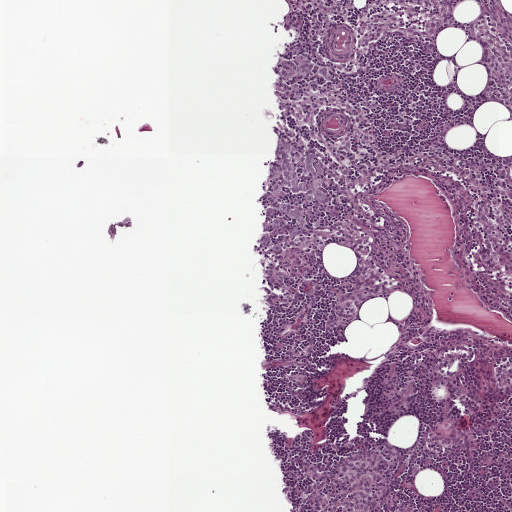
A 1-mm field of an H&E-stained sentinel lymph node from a breast-cancer patient (whole-slide image), shown at about 5×.
Boundaries of four metastatic tumour regions, simplified and listed clockwise, largest first: region 1: (279, 142), (285, 142), (301, 154), (314, 156), (323, 166), (325, 172), (322, 185), (328, 196), (328, 204), (309, 202), (307, 193), (294, 192), (284, 186), (277, 191), (270, 192), (267, 188), (284, 180), (283, 174), (280, 172), (267, 170), (262, 166), (267, 160), (275, 159); region 2: (301, 54), (307, 54), (313, 58), (314, 64), (312, 70), (304, 75), (296, 74), (291, 78), (284, 78), (280, 72), (280, 65), (297, 58); region 3: (279, 202), (286, 203), (292, 206), (304, 218), (305, 221), (305, 224), (281, 214), (279, 208); region 4: (268, 208), (272, 208), (274, 212), (272, 215), (266, 218), (266, 222), (279, 217), (283, 224), (278, 227), (268, 230), (262, 230), (262, 224), (264, 219), (266, 212).
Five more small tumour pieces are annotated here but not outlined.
Under 5% of the image area is annotated as tumour.